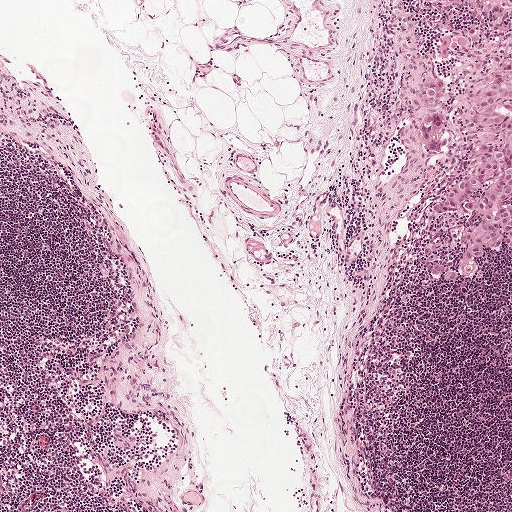
A 1-mm field of an H&E-stained sentinel lymph node from a breast-cancer patient (whole-slide image), shown at about 5×.
This field holds annotated metastatic tumour.
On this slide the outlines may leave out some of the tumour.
Boundaries of two metastatic tumour regions, simplified and listed clockwise, largest first: region 1: (424, 0), (511, 0), (511, 258), (502, 240), (490, 251), (488, 274), (458, 284), (431, 274), (422, 256), (424, 247), (454, 223), (435, 210), (466, 174), (473, 143), (473, 92), (492, 64), (497, 51), (494, 40), (478, 29), (480, 24); region 2: (434, 86), (442, 91), (442, 110), (447, 118), (447, 126), (442, 149), (438, 153), (434, 153), (421, 140), (425, 112), (420, 97), (421, 91), (428, 87).
The annotated tumour makes up about 5% of the crop.